H&E-stained section of a sentinel lymph node (breast cancer), from a whole-slide image, viewed at about 5×: the field is about 0.93 mm across.
Question: 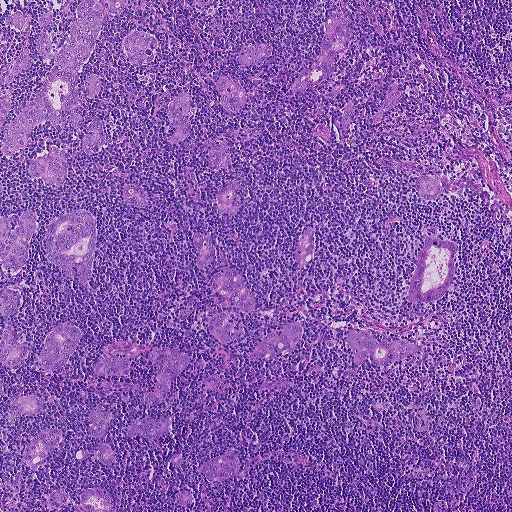
About how much of this crop is taken up by metastatic carcinoma?

Choices:
 (A) about 10% to 20%
 (B) about 50% or more
 (C) about 25% to 45%
 (D) none: no tumour is outlined
 (E) about 5% or less

Answer: (A) about 10% to 20%
Outlines of the eight largest metastatic tumour regions, each a closed clockwise path in crop pixels (x, y), largest first: region 1: (80, 0), (126, 0), (120, 14), (105, 12), (96, 41), (78, 78), (82, 108), (78, 111), (82, 120), (79, 129), (74, 130), (71, 120), (66, 118), (59, 125), (44, 123), (35, 127), (29, 144), (20, 148), (14, 156), (5, 156), (0, 148), (2, 131), (30, 102), (57, 63), (50, 66), (42, 60), (36, 46), (41, 14), (52, 12), (46, 30), (51, 49), (55, 52), (68, 36), (73, 22), (77, 20), (76, 11); region 2: (79, 209), (89, 211), (93, 215), (96, 226), (95, 259), (88, 279), (89, 290), (75, 279), (65, 275), (49, 261), (45, 256), (45, 251), (45, 235), (48, 225), (55, 217); region 3: (432, 235), (456, 244), (451, 281), (443, 295), (434, 300), (418, 301), (407, 301), (410, 281), (416, 266), (417, 255), (423, 240), (427, 236); region 4: (338, 11), (344, 13), (348, 24), (348, 45), (346, 50), (333, 61), (329, 76), (311, 88), (295, 91), (291, 88), (292, 83), (319, 54), (326, 32), (326, 21), (329, 16); region 5: (0, 210), (2, 215), (8, 215), (31, 210), (36, 213), (37, 219), (29, 242), (28, 260), (25, 266), (15, 273), (9, 273), (4, 271), (0, 262); region 6: (364, 330), (373, 336), (376, 342), (381, 340), (386, 340), (388, 343), (393, 340), (404, 341), (421, 348), (409, 357), (384, 366), (373, 365), (369, 358), (358, 366), (354, 363), (352, 352), (344, 341), (348, 331); region 7: (69, 323), (78, 329), (81, 334), (81, 339), (65, 367), (61, 370), (40, 371), (32, 371), (30, 366), (36, 362), (47, 337), (53, 328); region 8: (7, 287), (13, 287), (19, 289), (23, 300), (14, 315), (9, 316), (9, 322), (16, 338), (27, 344), (27, 356), (19, 371), (12, 371), (0, 363), (0, 338), (4, 331), (4, 325), (4, 319), (0, 312), (0, 290).
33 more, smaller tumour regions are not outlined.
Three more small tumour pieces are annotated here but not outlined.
About 15% of the field is tumour.